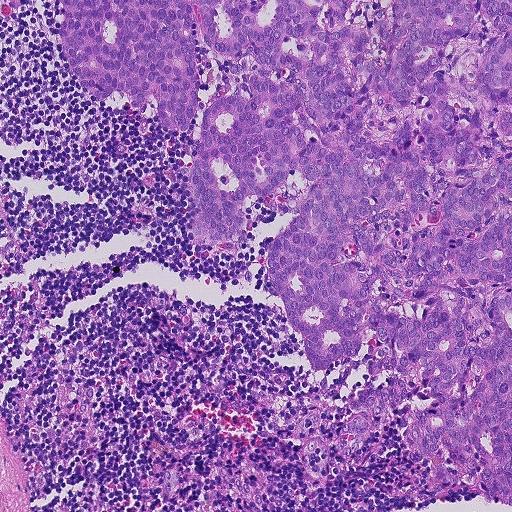
H&E-stained section of a sentinel lymph node (breast cancer), from a whole-slide image, viewed at about 10×: the field is about 0.46 mm across.
Tumour region outline (a closed clockwise path, crop pixels): (511, 0), (511, 506), (424, 491), (431, 464), (406, 458), (402, 401), (321, 482), (306, 474), (300, 411), (340, 425), (371, 374), (361, 360), (312, 375), (282, 298), (265, 293), (270, 242), (297, 214), (262, 220), (229, 260), (197, 246), (190, 127), (93, 104), (56, 8).
About 55% of the image area is annotated as tumour.